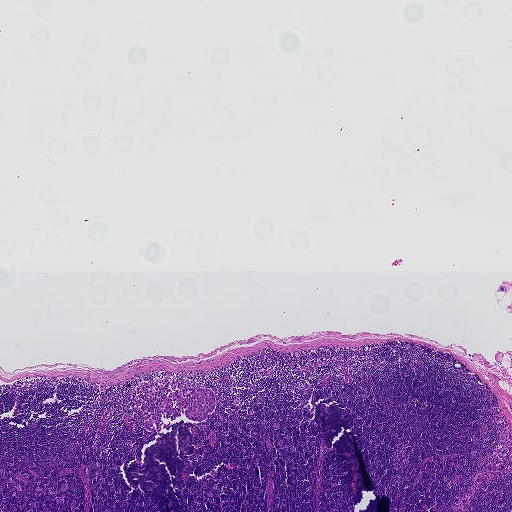
Lymph node section stained with H&E, from a whole-slide image of a breast-cancer sentinel node. Magnification about 2.5×, about 1.9 mm across the frame.
Metastatic tumour outline, simplified to 24 points and listed clockwise in crop pixels (x, y): (177, 384), (180, 384), (184, 388), (197, 387), (212, 390), (214, 408), (206, 418), (200, 422), (185, 417), (182, 413), (161, 413), (164, 423), (170, 424), (167, 429), (155, 431), (146, 429), (143, 424), (149, 403), (148, 397), (153, 400), (154, 412), (167, 395), (163, 388), (178, 388).
Under 5% of the image area is annotated as tumour.